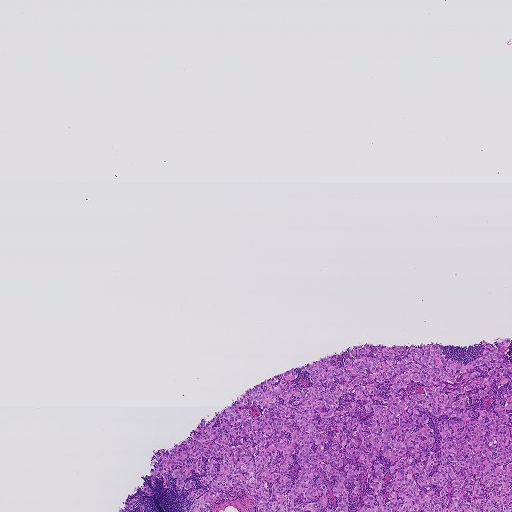
A 1.9-mm field of an H&E-stained sentinel lymph node from a breast-cancer patient (whole-slide image), shown at about 2.5×.
Metastatic tumour is annotated in this field.
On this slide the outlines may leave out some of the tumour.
Boundaries of two metastatic tumour regions, simplified and listed clockwise, largest first: region 1: (510, 338), (511, 511), (258, 511), (243, 489), (188, 511), (209, 488), (191, 470), (190, 488), (175, 487), (170, 469), (139, 491), (204, 418), (217, 428), (285, 371), (305, 393), (300, 366), (327, 355), (434, 344), (465, 364); region 2: (134, 498), (136, 501), (133, 507), (130, 509), (126, 510), (125, 511), (119, 511), (118, 510), (121, 508), (123, 509), (124, 506), (124, 502), (126, 499).
About 20% of the image area is annotated as tumour.